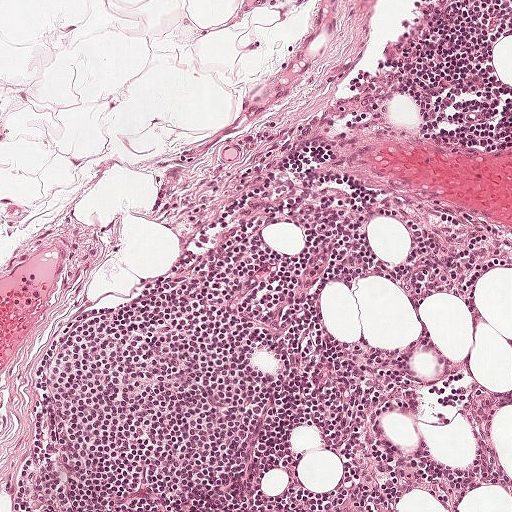
Lymph node section stained with H&E, from a whole-slide image of a breast-cancer sentinel node. Magnification about 10×, about 0.5 mm across the frame.